H&E-stained section of a sentinel lymph node (breast cancer), from a whole-slide image, viewed at about 2.5×: the field is about 2.0 mm across.
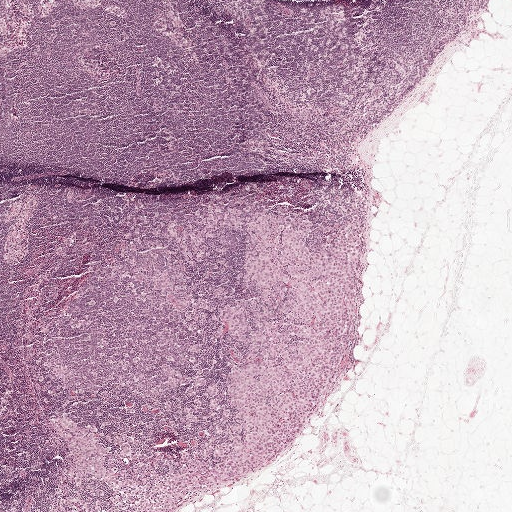
Metastatic tumour is annotated in this field.
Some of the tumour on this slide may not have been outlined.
Tumour region outline (a closed clockwise path, crop pixels): (248, 204), (322, 225), (338, 207), (363, 205), (346, 365), (281, 460), (170, 511), (85, 511), (63, 497), (68, 458), (36, 385), (46, 321), (123, 260), (128, 219).
About 30% of the image area is annotated as tumour.